Image:
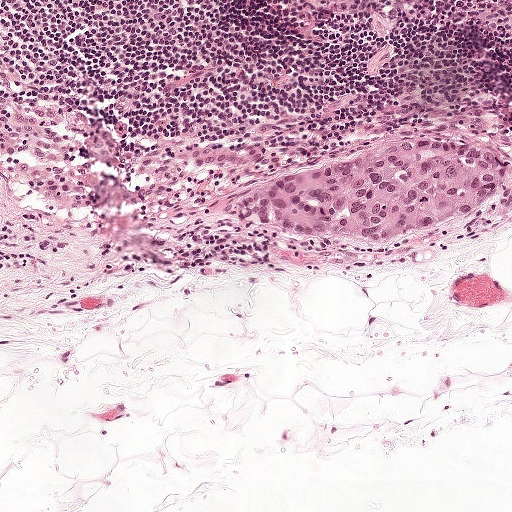
A 0.5-mm field of an H&E-stained sentinel lymph node from a breast-cancer patient (whole-slide image), shown at about 10×.
Question:
Show where the tumour is in this image.
Answer:
The outlined metastatic tumour's edge, as a closed clockwise path of 11 points: (390, 136), (452, 142), (502, 158), (510, 172), (509, 188), (474, 227), (390, 259), (305, 250), (242, 210), (238, 193), (252, 176).
Tumour covers about 10% of the frame.

Image:
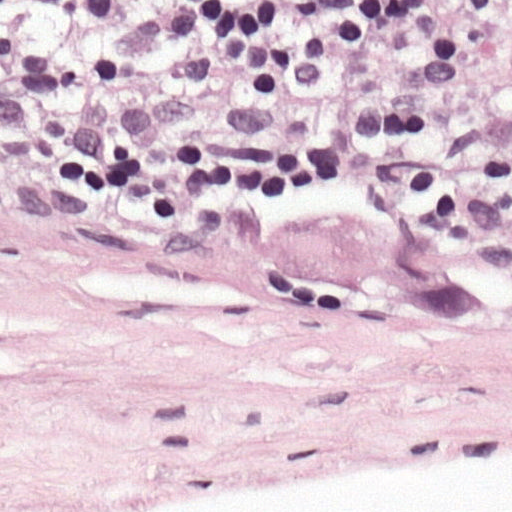
Lymph node section stained with H&E, from a whole-slide image of a breast-cancer sentinel node. Magnification about 40×, about 0.12 mm across the frame.
Question:
Show where the tumour is in this image.
Answer:
The outlined metastatic tumour's edge, as a closed clockwise path of 12 points: (227, 198), (258, 204), (265, 233), (301, 215), (351, 212), (402, 222), (447, 248), (483, 291), (477, 322), (411, 315), (274, 270), (220, 242).
About 5% of this field is tumour.

Image:
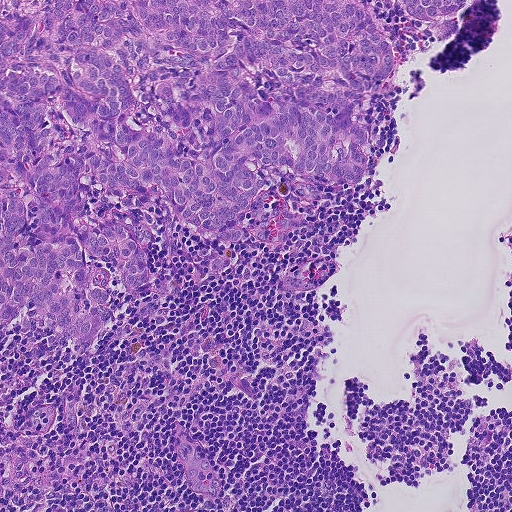
H&E-stained section of a sentinel lymph node (breast cancer), from a whole-slide image, viewed at about 10×: the field is about 0.46 mm across.
Question:
Show where the tumour is in this image.
Answer:
Boundaries of two metastatic tumour regions, simplified and listed clockwise, largest first: region 1: (0, 0), (360, 0), (382, 14), (395, 66), (386, 102), (362, 120), (372, 135), (367, 172), (304, 231), (269, 245), (215, 242), (175, 223), (174, 272), (162, 226), (144, 294), (127, 300), (121, 282), (109, 285), (113, 322), (80, 365), (68, 346), (33, 356), (6, 333); region 2: (394, 0), (468, 0), (468, 7), (454, 19), (417, 21).
The annotated tumour makes up about 40% of the crop.

Image:
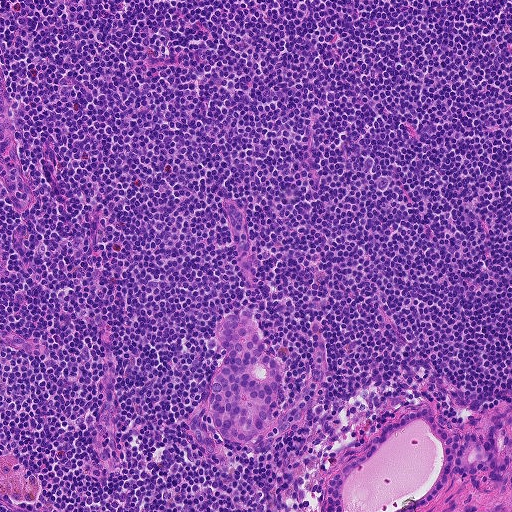
Lymph node section stained with H&E, from a whole-slide image of a breast-cancer sentinel node. Magnification about 10×, about 0.46 mm across the frame.
Question:
Show where the tumour is in this image.
Answer:
Two metastatic tumour regions, each outlined as a closed clockwise path in crop pixels (x, y), largest first: region 1: (417, 408), (434, 408), (438, 424), (450, 436), (469, 431), (485, 438), (486, 430), (511, 411), (511, 502), (497, 493), (500, 484), (486, 480), (487, 471), (468, 479), (451, 477), (438, 497), (414, 511), (324, 511), (328, 481), (362, 454), (382, 426); region 2: (229, 316), (256, 321), (264, 348), (269, 355), (284, 364), (275, 425), (256, 442), (247, 444), (230, 442), (218, 431), (210, 416), (210, 382), (225, 351), (214, 334), (216, 325).
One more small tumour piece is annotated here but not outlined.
Tumour covers about 5% of the frame.